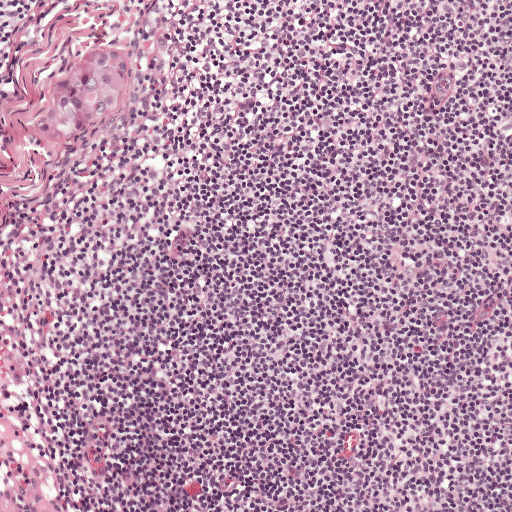
This is a crop of a whole-slide image: an H&E-stained breast-cancer sentinel lymph node section at roughly 10× magnification (the crop spans about 0.5 mm).
Tumour region outline (a closed clockwise path, crop pixels): (113, 46), (126, 51), (130, 74), (130, 100), (112, 120), (74, 140), (54, 140), (33, 124), (40, 104), (53, 90), (58, 77).
Under 5% of the image area is annotated as tumour.